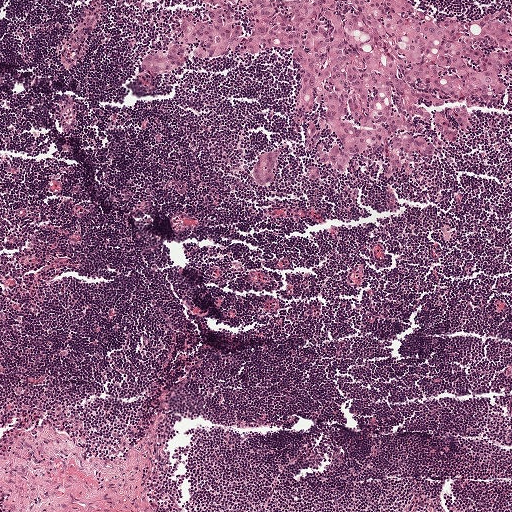
Lymph node section stained with H&E, from a whole-slide image of a breast-cancer sentinel node. Magnification about 5×, about 1 mm across the frame.
Metastatic tumour is annotated in this field.
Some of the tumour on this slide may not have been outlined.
Boundaries of two metastatic tumour regions, simplified and listed clockwise, largest first: region 1: (211, 0), (410, 0), (436, 21), (511, 6), (509, 88), (472, 108), (463, 138), (442, 142), (425, 125), (436, 156), (412, 157), (412, 175), (393, 173), (372, 150), (313, 178), (318, 157), (304, 137), (304, 84), (288, 48), (142, 69), (142, 55), (174, 38), (185, 14), (206, 22); region 2: (270, 149), (277, 155), (274, 174), (270, 183), (266, 185), (256, 184), (252, 174), (253, 166), (260, 154).
The annotated tumour makes up about 15% of the crop.